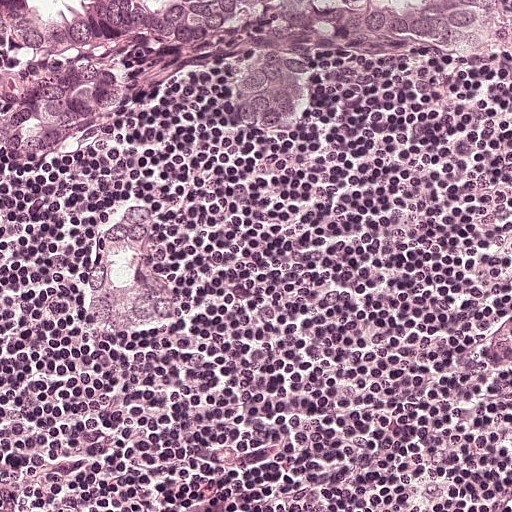
This is a crop of a whole-slide image: an H&E-stained breast-cancer sentinel lymph node section at roughly 20× magnification (the crop spans about 0.25 mm).
Question: Is there metastatic carcinoma in this field?
Answer: Yes.
Outlines of two tumour regions, largest first (closed clockwise paths, crop pixels): region 1: (0, 0), (511, 0), (511, 43), (493, 62), (338, 57), (315, 131), (278, 148), (246, 144), (224, 110), (224, 85), (243, 48), (220, 48), (154, 83), (106, 148), (76, 166), (2, 177); region 2: (144, 200), (152, 209), (162, 229), (167, 275), (181, 306), (179, 317), (168, 324), (155, 329), (118, 331), (80, 316), (84, 270), (98, 230), (112, 209).
The annotated tumour makes up about 25% of the crop.